Question: 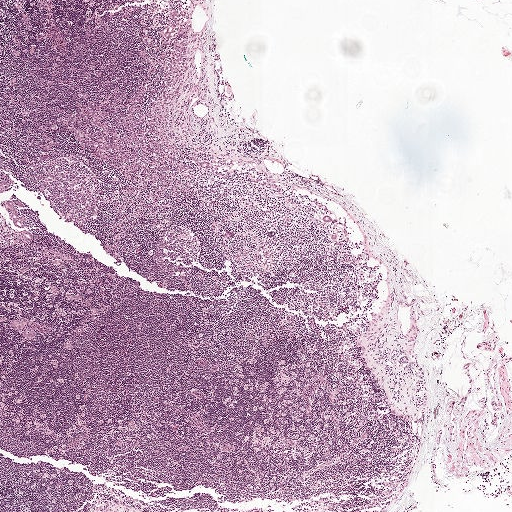
Lymph node section stained with H&E, from a whole-slide image of a breast-cancer sentinel node. Magnification about 2.5×, about 2.0 mm across the frame.
What fraction of the image area is metastatic tumour?

Choices:
 (A) about 10% to 20%
 (B) about 5% or less
 (C) about 50% or more
 (D) about 25% to 45%
 (E) none: no tumour is outlined

Answer: (B) about 5% or less
About 5% of the field is tumour.
Metastatic tumour outline, simplified to 22 points and listed clockwise in crop pixels (x, y): (174, 6), (192, 15), (197, 24), (188, 63), (161, 115), (160, 130), (206, 157), (212, 165), (211, 171), (202, 170), (170, 185), (160, 184), (148, 173), (112, 168), (66, 136), (61, 117), (74, 102), (118, 88), (135, 91), (152, 80), (163, 57), (168, 16).